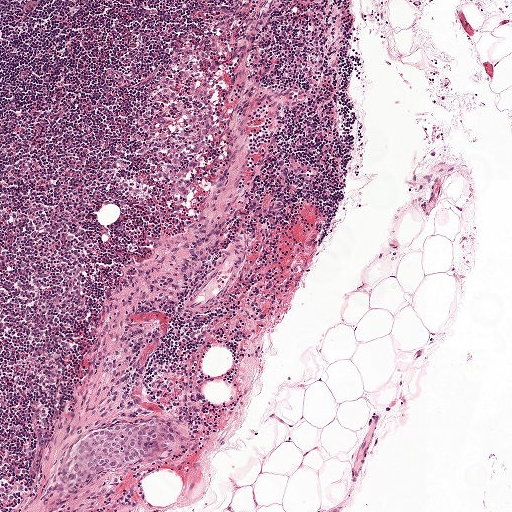
This is a crop of a whole-slide image: an H&E-stained breast-cancer sentinel lymph node section at roughly 5× magnification (the crop spans about 1 mm).
One metastatic tumour region; its boundary, reduced to 14 corners and listed clockwise: (167, 417), (175, 420), (178, 429), (166, 450), (134, 465), (108, 471), (86, 481), (78, 488), (62, 489), (63, 470), (88, 435), (108, 430), (125, 421), (147, 422).
Tumour covers under 5% of the frame.